This is a crop of a whole-slide image: an H&E-stained breast-cancer sentinel lymph node section at roughly 5× magnification (the crop spans about 0.93 mm).
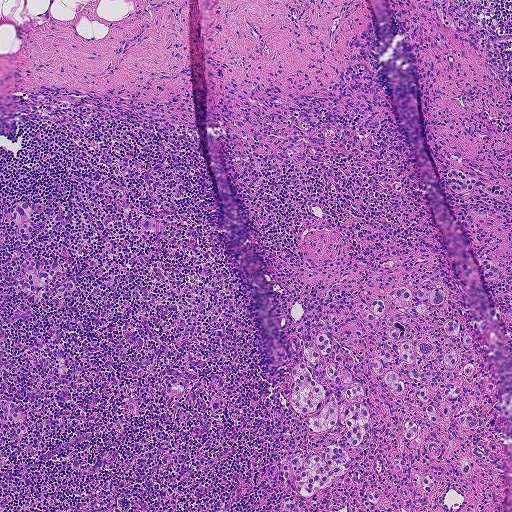
Question: Outline the metastatic carcinoma in this image, as closed paths of (x, y) pixel coordinates.
Answer: The eight largest tumour regions' boundaries, simplified and listed clockwise, largest first: region 1: (322, 333), (332, 350), (321, 355), (319, 364), (339, 366), (364, 387), (369, 422), (358, 448), (346, 442), (346, 428), (334, 430), (352, 467), (329, 487), (303, 497), (293, 487), (283, 489), (278, 476), (294, 452), (308, 455), (308, 416), (289, 403), (291, 374), (306, 363), (301, 346); region 2: (457, 320), (472, 339), (469, 345), (456, 338), (456, 350), (478, 373), (469, 378), (457, 365), (448, 369), (444, 357), (451, 348), (435, 347), (439, 371), (429, 386), (458, 381), (461, 398), (474, 402), (468, 412), (478, 428), (467, 429), (443, 414), (440, 426), (434, 424), (424, 409), (429, 404), (418, 397), (403, 409), (369, 366), (376, 344), (394, 352), (400, 343), (388, 336), (390, 324), (403, 323), (406, 341), (413, 343), (426, 336), (444, 340), (445, 322); region 3: (403, 286), (415, 291), (423, 287), (429, 290), (435, 287), (441, 288), (445, 293), (444, 300), (440, 304), (433, 305), (427, 302), (430, 310), (426, 315), (414, 316), (395, 309), (388, 295), (391, 290); region 4: (451, 168), (458, 169), (482, 182), (495, 185), (511, 193), (511, 200), (503, 196), (496, 198), (478, 189), (458, 193), (446, 186), (446, 172); region 5: (380, 299), (385, 302), (385, 308), (381, 314), (374, 315), (376, 320), (370, 321), (364, 319), (358, 308), (361, 302), (366, 305), (370, 310), (369, 304), (374, 300); region 6: (483, 258), (495, 260), (499, 266), (499, 273), (496, 278), (482, 277), (478, 264); region 7: (418, 472), (420, 478), (432, 474), (436, 477), (436, 484), (434, 490), (428, 492), (420, 483), (417, 485), (413, 482), (412, 476); region 8: (411, 421), (416, 424), (417, 430), (417, 436), (412, 440), (405, 439), (402, 434), (405, 422).
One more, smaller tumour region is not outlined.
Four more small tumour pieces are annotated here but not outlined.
The annotated tumour makes up about 5% of the crop.